Image:
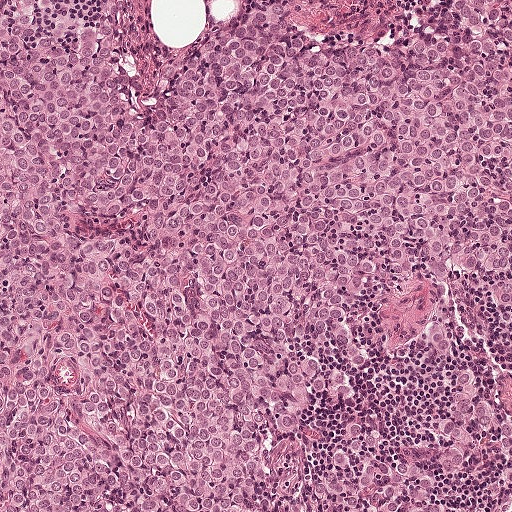
A 0.5-mm field of an H&E-stained sentinel lymph node from a breast-cancer patient (whole-slide image), shown at about 10×.
Question:
Does this lymph node field contain metastatic tumour?
Answer:
Yes.
Two metastatic tumour regions, each outlined as a closed clockwise path in crop pixels (x, y), largest first: region 1: (0, 0), (127, 0), (145, 95), (160, 62), (245, 0), (295, 0), (297, 24), (318, 38), (390, 44), (428, 25), (438, 0), (511, 0), (511, 314), (463, 282), (377, 283), (347, 406), (257, 466), (274, 484), (317, 471), (362, 418), (414, 460), (444, 511), (0, 511); region 2: (424, 320), (436, 321), (444, 327), (450, 342), (446, 360), (454, 368), (469, 373), (477, 379), (475, 400), (488, 402), (496, 416), (496, 430), (492, 436), (482, 441), (475, 464), (470, 469), (456, 473), (439, 470), (433, 464), (433, 442), (447, 400), (447, 386), (442, 370), (417, 350).
About 85% of this field is tumour.

Image:
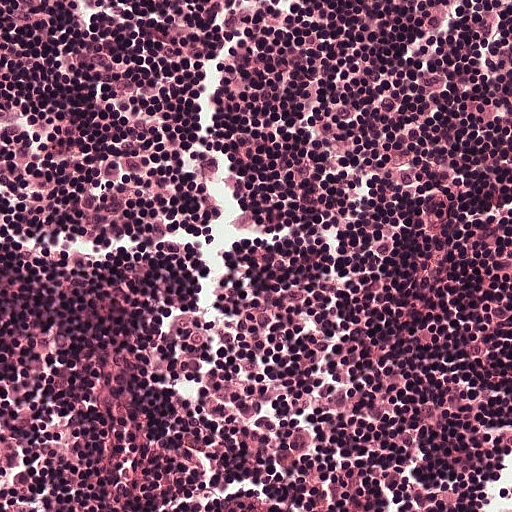
A 0.25-mm field of an H&E-stained sentinel lymph node from a breast-cancer patient (whole-slide image), shown at about 20×.
Question:
Does this lymph node field contain metastatic tumour?
Answer:
No, this field holds no outlined metastasis.

Image:
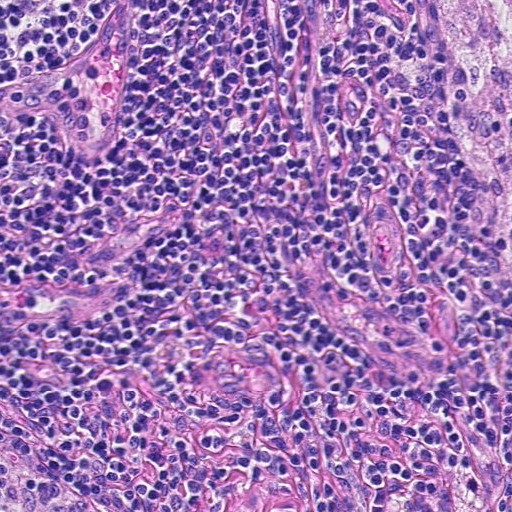
H&E-stained section of a sentinel lymph node (breast cancer), from a whole-slide image, viewed at about 20×: the field is about 0.23 mm across.
Question:
Does this lymph node field contain metastatic tumour?
Answer:
No: no metastatic tumour is outlined anywhere in this field.

Image:
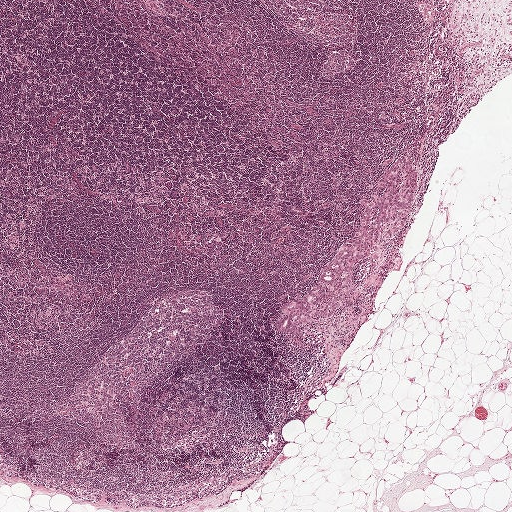
This is a crop of a whole-slide image: an H&E-stained breast-cancer sentinel lymph node section at roughly 2.5× magnification (the crop spans about 2.0 mm).
Question:
Does this lymph node field contain metastatic tumour?
Answer:
Yes.
Metastatic tumour outline, simplified to 24 points and listed clockwise in crop pixels (x, y): (409, 156), (419, 166), (416, 210), (409, 228), (388, 241), (387, 255), (381, 263), (373, 266), (368, 258), (355, 266), (353, 278), (357, 292), (334, 320), (293, 333), (277, 333), (273, 328), (284, 306), (313, 288), (331, 261), (350, 243), (360, 222), (361, 200), (373, 196), (398, 157).
About 5% of this field is tumour.